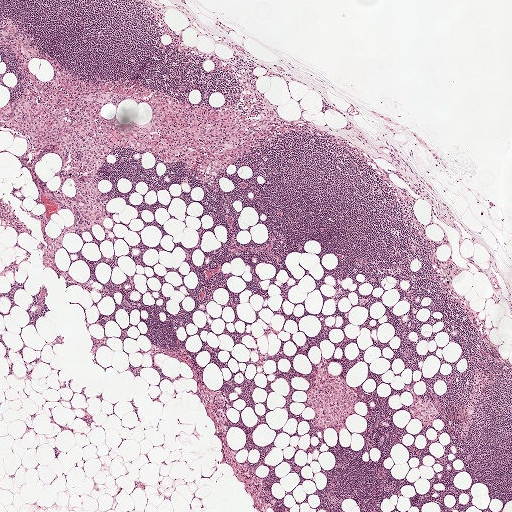
This is a crop of a whole-slide image: an H&E-stained breast-cancer sentinel lymph node section at roughly 2.5× magnification (the crop spans about 2.0 mm).